Question: 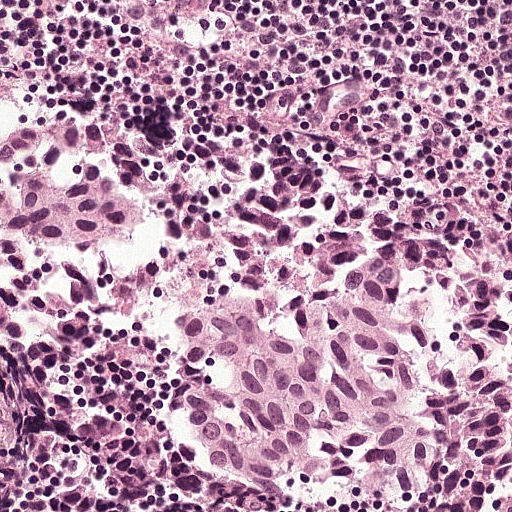
This is a crop of a whole-slide image: an H&E-stained breast-cancer sentinel lymph node section at roughly 20× magnification (the crop spans about 0.25 mm).
Estimate the proportion of this field that is metastatic tumour.

Choices:
 (A) about 10% to 20%
 (B) about 50% or more
 (C) about 25% to 45%
 (D) none: no tumour is outlined
 (E) about 5% or less

Answer: (B) about 50% or more
About 50% of the field is tumour.
One metastatic tumour region; its boundary, reduced to 19 corners and listed clockwise: (21, 116), (154, 120), (234, 172), (354, 187), (398, 212), (430, 208), (511, 231), (511, 511), (400, 511), (352, 482), (280, 506), (198, 459), (178, 412), (184, 372), (172, 339), (144, 322), (40, 303), (8, 272), (0, 131).